H&E-stained section of a sentinel lymph node (breast cancer), from a whole-slide image, viewed at about 10×: the field is about 0.5 mm across.
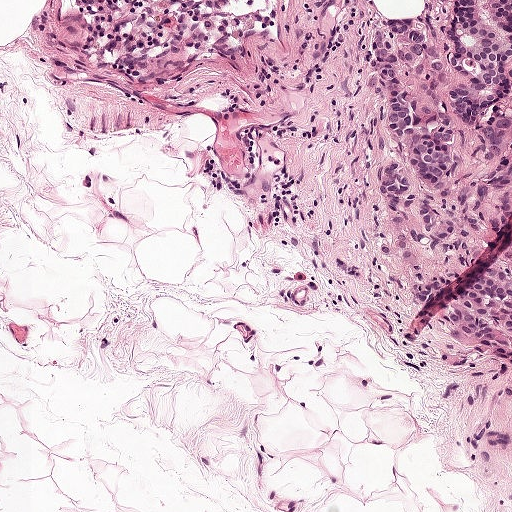
One metastatic tumour region; its boundary, reduced to 19 corners and listed clockwise: (446, 0), (511, 0), (511, 264), (496, 244), (511, 265), (511, 370), (462, 346), (377, 266), (384, 218), (430, 219), (451, 200), (444, 199), (420, 216), (372, 196), (389, 132), (376, 84), (362, 77), (365, 57), (376, 37).
The annotated tumour makes up about 15% of the crop.